Question: 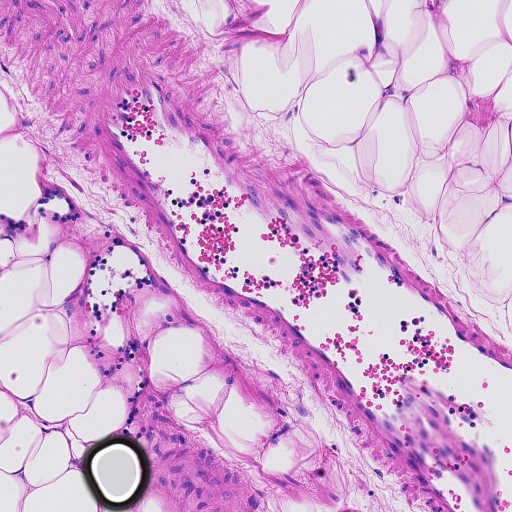
About what magnification does this crop show?

Choices:
 (A) about 40×
 (B) about 10×
 (C) about 5×
 (D) about 20×
 (E) about 2.5×

Answer: (B) about 10×
A 0.46-mm field of an H&E-stained sentinel lymph node from a breast-cancer patient (whole-slide image), shown at about 10×.